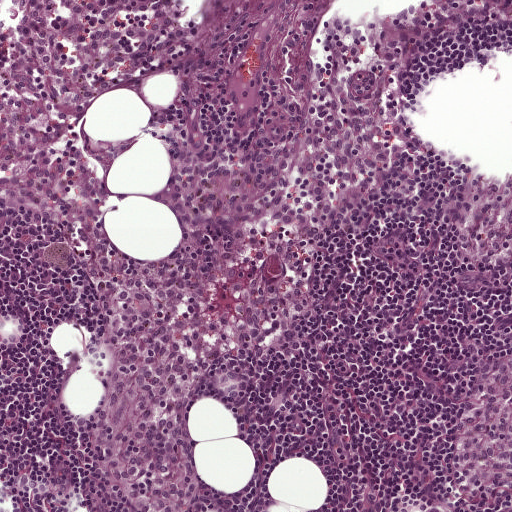
This is a crop of a whole-slide image: an H&E-stained breast-cancer sentinel lymph node section at roughly 10× magnification (the crop spans about 0.5 mm).